Image:
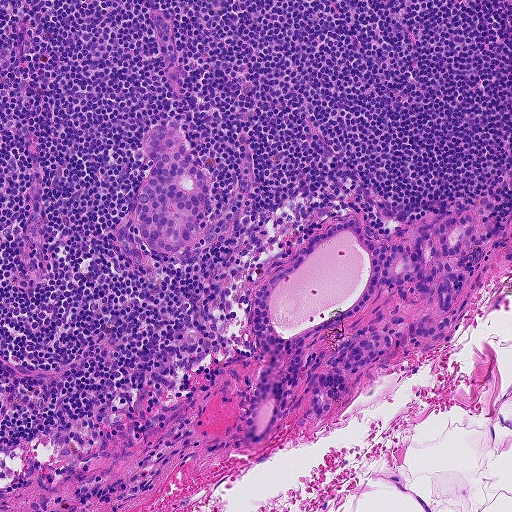
H&E-stained section of a sentinel lymph node (breast cancer), from a whole-slide image, viewed at about 10×: the field is about 0.46 mm across.
Question:
Describe where the metastatic carcinoma lies in this crop.
Answer:
Boundaries of four metastatic tumour regions, simplified and listed clockwise, largest first: region 1: (473, 216), (470, 240), (443, 260), (458, 274), (454, 306), (431, 310), (414, 282), (378, 288), (358, 314), (303, 344), (301, 370), (284, 388), (276, 421), (258, 444), (246, 428), (267, 356), (252, 336), (255, 292), (309, 236), (344, 218), (360, 218), (377, 247), (412, 249), (440, 221); region 2: (156, 127), (183, 132), (191, 159), (196, 166), (211, 174), (202, 236), (183, 252), (174, 255), (158, 253), (144, 242), (136, 226), (138, 193), (152, 162), (141, 144), (142, 136); region 3: (372, 326), (391, 338), (389, 356), (359, 374), (351, 376), (342, 372), (346, 380), (347, 390), (343, 397), (335, 401), (327, 416), (318, 418), (312, 413), (308, 396), (302, 394), (306, 381), (312, 376), (329, 370), (327, 364), (334, 349), (363, 327); region 4: (448, 316), (450, 321), (449, 328), (426, 339), (408, 337), (410, 321), (416, 323), (418, 326), (427, 328).
The annotated tumour makes up about 10% of the crop.